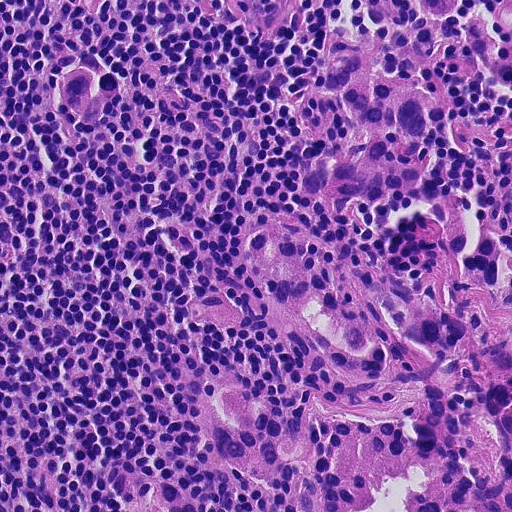
This is a crop of a whole-slide image: an H&E-stained breast-cancer sentinel lymph node section at roughly 20× magnification (the crop spans about 0.23 mm).
Five metastatic tumour regions, each outlined as a closed clockwise path in crop pixels (x, y), largest first: region 1: (370, 28), (422, 68), (439, 168), (506, 230), (511, 154), (511, 511), (270, 511), (222, 462), (198, 398), (224, 376), (318, 389), (252, 270), (250, 202), (294, 209), (382, 259), (416, 262), (426, 230), (408, 200), (302, 186), (281, 158), (326, 31); region 2: (419, 0), (511, 0), (511, 89), (478, 61), (458, 33), (428, 16); region 3: (108, 460), (141, 462), (172, 478), (200, 498), (212, 511), (137, 511), (127, 505), (108, 478); region 4: (83, 66), (106, 66), (123, 80), (124, 102), (106, 118), (82, 121), (62, 110), (53, 91), (66, 72); region 5: (224, 0), (286, 0), (280, 17), (257, 22), (236, 14).
The annotated tumour makes up about 40% of the crop.